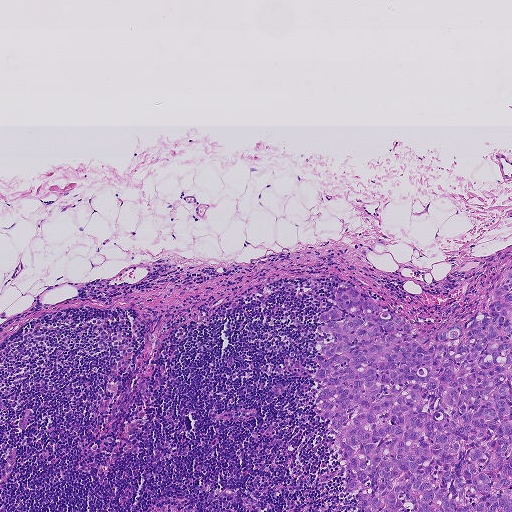
Lymph node section stained with H&E, from a whole-slide image of a breast-cancer sentinel node. Magnification about 5×, about 0.93 mm across the frame.
The outlined metastatic tumour's edge, as a closed clockwise path of 20 points: (511, 263), (511, 511), (358, 511), (362, 487), (344, 485), (334, 429), (315, 398), (324, 386), (313, 375), (324, 358), (318, 344), (332, 337), (313, 330), (322, 323), (318, 314), (337, 308), (333, 289), (362, 288), (420, 333), (476, 314).
About 15% of the image area is annotated as tumour.